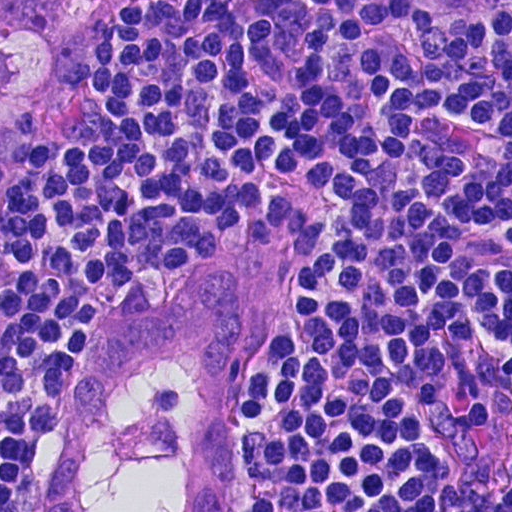
A 0.12-mm field of an H&E-stained sentinel lymph node from a breast-cancer patient (whole-slide image), shown at about 40×.
Three metastatic tumour regions, each outlined as a closed clockwise path in crop pixels (x, y), largest first: region 1: (271, 203), (280, 288), (233, 422), (232, 511), (30, 511), (33, 467), (91, 323), (120, 298), (166, 298), (228, 225); region 2: (0, 0), (122, 0), (66, 48), (25, 136), (0, 234); region 3: (414, 0), (507, 0), (458, 16), (410, 15).
Tumour covers about 20% of the frame.